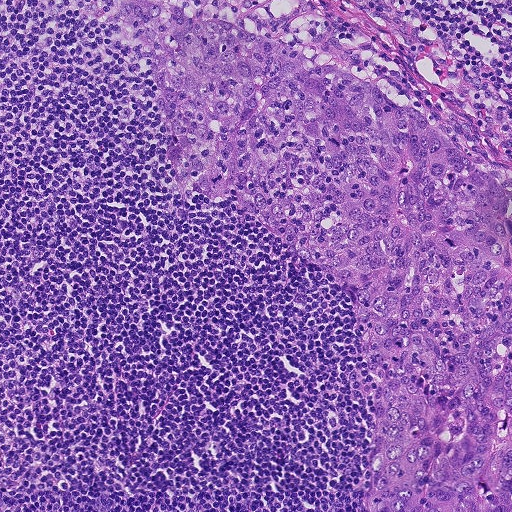
Lymph node section stained with H&E, from a whole-slide image of a breast-cancer sentinel node. Magnification about 10×, about 0.46 mm across the frame.
One metastatic tumour region; its boundary, reduced to 12 corners and listed clockwise: (160, 0), (377, 76), (511, 193), (511, 511), (363, 511), (378, 384), (342, 290), (246, 214), (178, 190), (150, 60), (113, 26), (110, 2).
Tumour covers about 35% of the frame.